Question: 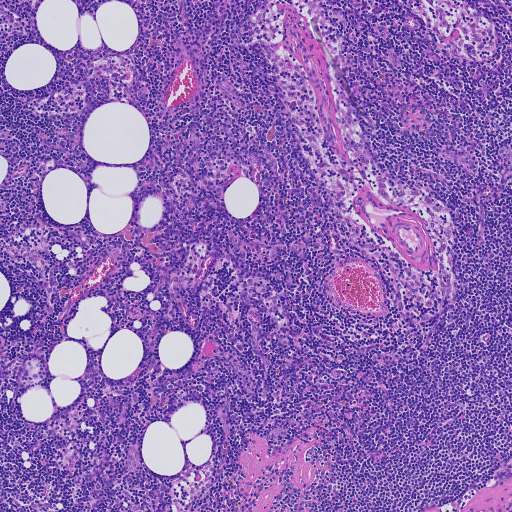
Which magnification is this H&E lymph node field most likely shown at?

Choices:
 (A) about 40×
 (B) about 2.5×
 (C) about 10×
 (D) about 5×
 (E) about 20×

Answer: (D) about 5×
A 0.93-mm field of an H&E-stained sentinel lymph node from a breast-cancer patient (whole-slide image), shown at about 5×.